Question: 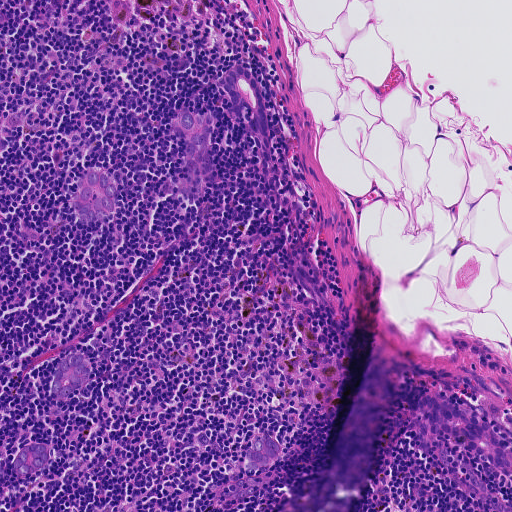
Lymph node section stained with H&E, from a whole-slide image of a breast-cancer sentinel node. Magnification about 10×, about 0.46 mm across the frame.
What fraction of the image area is metastatic tumour?

Choices:
 (A) about 5% or less
 (B) none: no tumour is outlined
 (C) about 25% to 45%
 (D) about 50% or more
 (E) about 10% to 20%

Answer: (A) about 5% or less
Outlines of seven tumour regions, largest first (closed clockwise paths, crop pixels): region 1: (427, 394), (465, 406), (486, 416), (511, 443), (511, 469), (506, 471), (488, 464), (451, 436), (440, 436), (426, 452), (411, 426), (417, 417), (418, 398); region 2: (237, 63), (247, 64), (258, 84), (271, 131), (264, 137), (255, 135), (247, 129), (232, 112), (226, 92), (222, 86), (222, 76), (228, 68); region 3: (183, 108), (197, 114), (206, 112), (214, 118), (211, 138), (212, 149), (216, 158), (216, 168), (210, 176), (201, 179), (193, 174), (188, 165), (185, 156), (183, 136), (178, 117); region 4: (90, 167), (110, 170), (115, 189), (115, 208), (108, 216), (99, 222), (89, 222), (80, 220), (71, 201), (82, 183), (82, 173); region 5: (79, 351), (89, 354), (91, 373), (88, 382), (64, 399), (54, 397), (52, 388), (53, 377), (55, 367), (61, 359); region 6: (263, 434), (273, 436), (281, 442), (283, 452), (279, 460), (271, 467), (256, 474), (246, 472), (243, 462), (244, 453), (254, 436); region 7: (28, 443), (48, 444), (51, 453), (50, 462), (44, 470), (30, 475), (20, 475), (13, 467), (14, 458), (20, 448).
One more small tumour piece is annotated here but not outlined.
About 5% of the field is tumour.